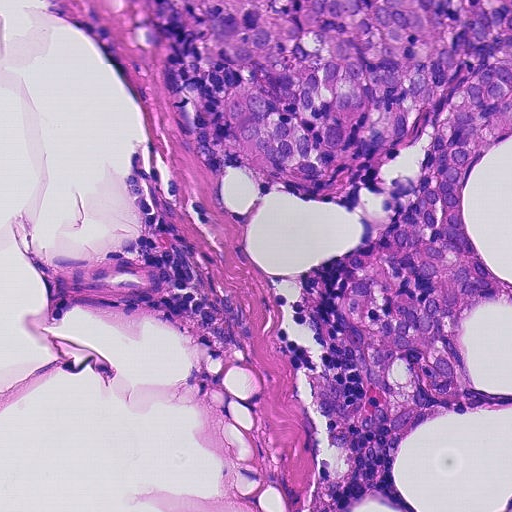
A 0.23-mm field of an H&E-stained sentinel lymph node from a breast-cancer patient (whole-slide image), shown at about 20×.
Tumour region outline (a closed clockwise path, crop pixels): (511, 0), (511, 307), (478, 304), (459, 316), (472, 392), (460, 411), (416, 418), (402, 434), (384, 423), (332, 304), (350, 264), (408, 196), (433, 114), (318, 184), (254, 164), (230, 103), (237, 82), (259, 75), (204, 39), (182, 8).
Tumour covers about 30% of the frame.